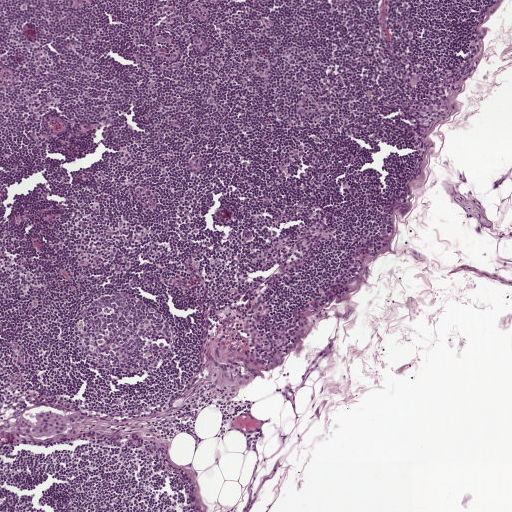
H&E-stained section of a sentinel lymph node (breast cancer), from a whole-slide image, viewed at about 5×: the field is about 1 mm across.
Question: Describe where the metastatic carcinoma lies in this crop.
Answer: The outlined metastatic tumour's edge, as a closed clockwise path of 16 points: (50, 410), (65, 414), (76, 412), (86, 418), (82, 423), (74, 425), (66, 433), (59, 434), (38, 437), (10, 431), (11, 429), (21, 417), (24, 415), (34, 422), (35, 414), (38, 412).
Under 5% of the image area is annotated as tumour.